Image:
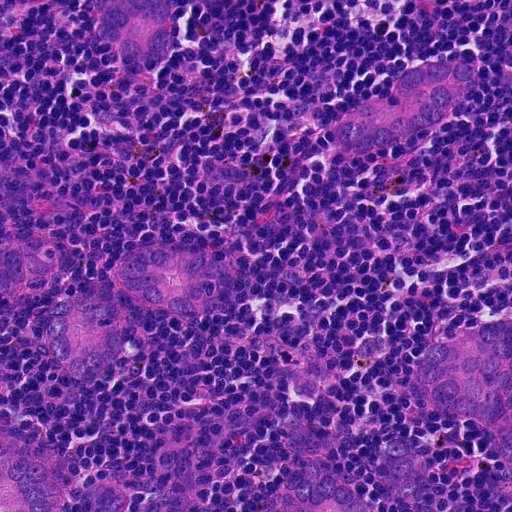
H&E-stained section of a sentinel lymph node (breast cancer), from a whole-slide image, viewed at about 20×: the field is about 0.23 mm across.
Question:
Which parts of this field are metastatic tumour?
Answer:
Boundaries of eight metastatic tumour regions, simplified and listed clockwise, largest first: region 1: (488, 322), (510, 325), (511, 478), (498, 440), (481, 423), (436, 412), (418, 401), (408, 382), (415, 362), (448, 336); region 2: (440, 59), (461, 60), (476, 74), (474, 94), (460, 112), (385, 148), (346, 154), (331, 140), (333, 120), (372, 102), (394, 102), (392, 92), (400, 73); region 3: (90, 284), (110, 292), (121, 310), (125, 331), (122, 353), (110, 372), (94, 386), (74, 384), (56, 375), (45, 355), (44, 334), (49, 314), (60, 296); region 4: (140, 243), (182, 244), (201, 252), (217, 264), (220, 286), (219, 307), (201, 316), (180, 319), (139, 300), (122, 287), (112, 273), (122, 254); region 5: (296, 420), (315, 432), (316, 454), (330, 471), (344, 486), (362, 496), (370, 511), (258, 511), (282, 479), (292, 460), (285, 440); region 6: (102, 0), (169, 0), (172, 6), (168, 27), (175, 43), (164, 64), (140, 71), (121, 65), (112, 46), (90, 35), (101, 20); region 7: (0, 432), (50, 453), (61, 470), (63, 492), (58, 511), (0, 511); region 8: (0, 238), (52, 253), (58, 272), (48, 290), (28, 296), (0, 293).
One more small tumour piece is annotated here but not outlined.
The annotated tumour makes up about 20% of the crop.